This is a crop of a whole-slide image: an H&E-stained breast-cancer sentinel lymph node section at roughly 5× magnification (the crop spans about 0.93 mm).
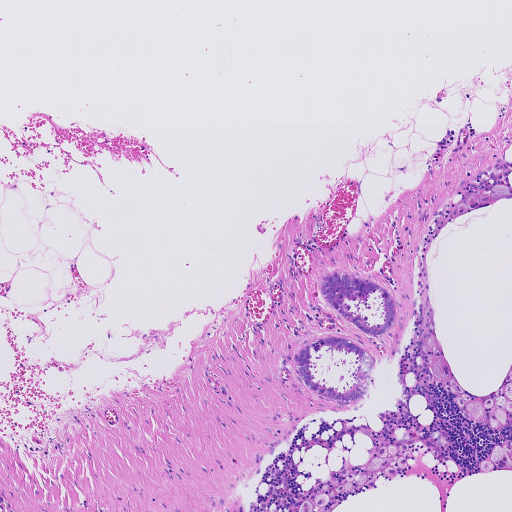
Two metastatic tumour regions, each outlined as a closed clockwise path in crop pixels (x, y), largest first: region 1: (330, 337), (353, 342), (366, 350), (373, 355), (375, 363), (368, 393), (356, 404), (348, 404), (318, 396), (301, 380), (297, 373), (295, 358), (306, 347); region 2: (334, 268), (362, 280), (370, 279), (389, 293), (395, 307), (394, 322), (385, 333), (370, 335), (328, 305), (323, 299), (319, 284), (326, 270).
Tumour covers about 5% of the frame.